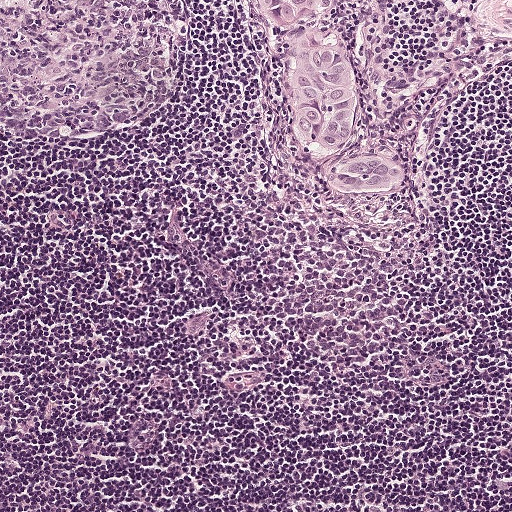
H&E-stained section of a sentinel lymph node (breast cancer), from a whole-slide image, viewed at about 10×: the field is about 0.5 mm across.
Metastatic tumour is annotated in this field.
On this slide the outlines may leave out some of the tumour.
Metastatic tumour outline, simplified to 18 points and listed clockwise in crop pixels (x, y): (333, 0), (323, 14), (324, 36), (343, 44), (361, 90), (361, 117), (354, 142), (340, 155), (380, 154), (404, 166), (402, 178), (386, 187), (351, 191), (333, 185), (320, 173), (293, 136), (289, 81), (266, 1).
The annotated tumour makes up about 5% of the crop.